Question: 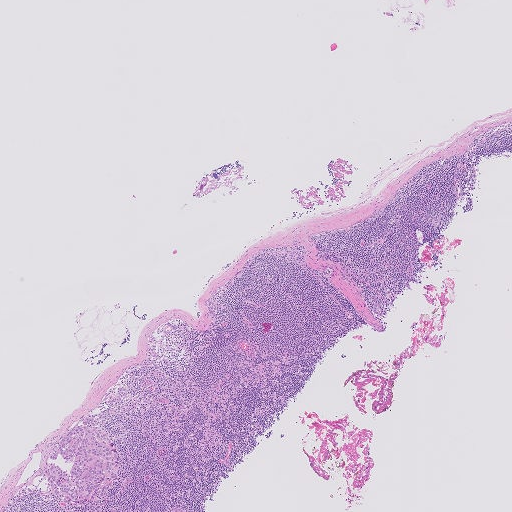
At roughly what magnification is this field shown?

Choices:
 (A) about 5×
 (B) about 2.5×
 (C) about 20×
 (D) about 10×
 (E) about 40×

Answer: (B) about 2.5×
H&E-stained section of a sentinel lymph node (breast cancer), from a whole-slide image, viewed at about 2.5×: the field is about 2.0 mm across.
Tumour region outline (a closed clockwise path, crop pixels): (94, 417), (96, 423), (109, 434), (117, 456), (115, 479), (105, 494), (85, 505), (56, 498), (47, 482), (48, 459), (53, 448), (78, 421).
Tumour covers under 5% of the frame.